A 0.5-mm field of an H&E-stained sentinel lymph node from a breast-cancer patient (whole-slide image), shown at about 10×.
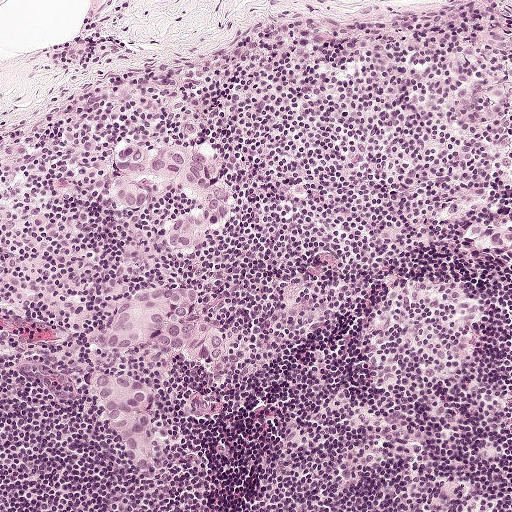
Outlines of six tumour regions, largest first (closed clockwise paths, crop pixels): region 1: (120, 138), (189, 144), (211, 154), (234, 194), (229, 222), (180, 252), (171, 249), (162, 240), (162, 236), (172, 220), (192, 206), (190, 194), (166, 184), (138, 214), (120, 211), (109, 203), (104, 190), (104, 181), (109, 174), (108, 156); region 2: (176, 286), (196, 288), (198, 318), (216, 325), (224, 337), (220, 358), (208, 365), (197, 365), (185, 356), (152, 344), (133, 353), (111, 350), (108, 347), (107, 332), (113, 315), (144, 292); region 3: (84, 370), (137, 380), (152, 390), (151, 429), (152, 457), (148, 471), (142, 471), (132, 466), (117, 440), (113, 426), (101, 410), (94, 392), (78, 380); region 4: (511, 81), (511, 110), (488, 124), (464, 124), (455, 121), (450, 111), (455, 100), (490, 82); region 5: (509, 207), (511, 207), (511, 246), (486, 247), (475, 244), (470, 240), (466, 230), (473, 222), (496, 220), (504, 217); region 6: (479, 28), (504, 28), (511, 32), (511, 52), (497, 48), (492, 43), (481, 38), (478, 34).
The annotated tumour makes up about 10% of the crop.